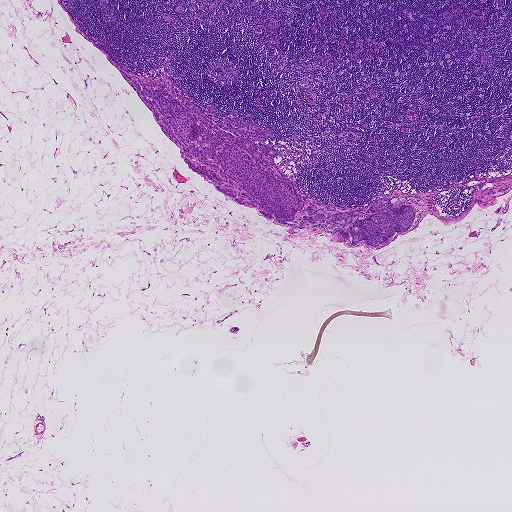
A 1.9-mm field of an H&E-stained sentinel lymph node from a breast-cancer patient (whole-slide image), shown at about 2.5×.
Tumour region outline (a closed clockwise path, crop pixels): (107, 57), (165, 78), (206, 116), (214, 123), (236, 109), (246, 121), (252, 113), (248, 121), (274, 134), (267, 138), (279, 154), (275, 163), (316, 201), (357, 210), (398, 196), (416, 212), (412, 226), (374, 248), (364, 240), (351, 245), (329, 229), (268, 221), (229, 200), (191, 170).
About 5% of this field is tumour.